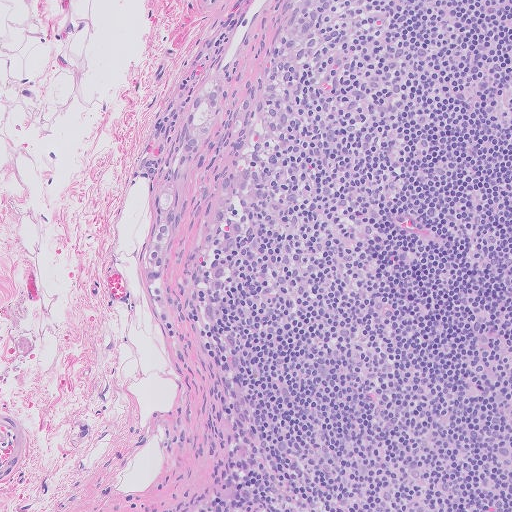
H&E-stained section of a sentinel lymph node (breast cancer), from a whole-slide image, viewed at about 10×: the field is about 0.51 mm across.
Question: Which parts of this field are metastatic tumour? Answer with the outline of each region, in pixels.
Answer: One metastatic tumour region; its boundary, reduced to 15 corners and listed clockwise: (216, 76), (223, 78), (222, 111), (189, 168), (180, 222), (166, 251), (163, 284), (169, 316), (160, 321), (144, 281), (146, 249), (153, 228), (158, 185), (195, 98), (206, 80).
Under 5% of the image area is annotated as tumour.